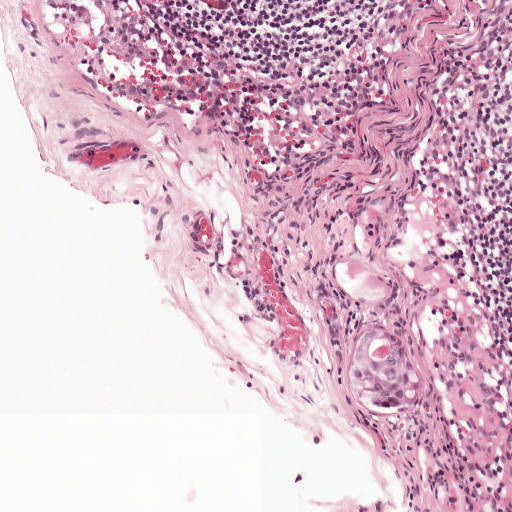
H&E-stained section of a sentinel lymph node (breast cancer), from a whole-slide image, viewed at about 10×: the field is about 0.5 mm across.
Question: Show where the tumour is in this image.
Answer: Tumour region outline (a closed clockwise path, crop pixels): (373, 324), (385, 326), (419, 342), (429, 380), (409, 412), (371, 419), (344, 392), (348, 353).
Tumour covers under 5% of the frame.